Question: 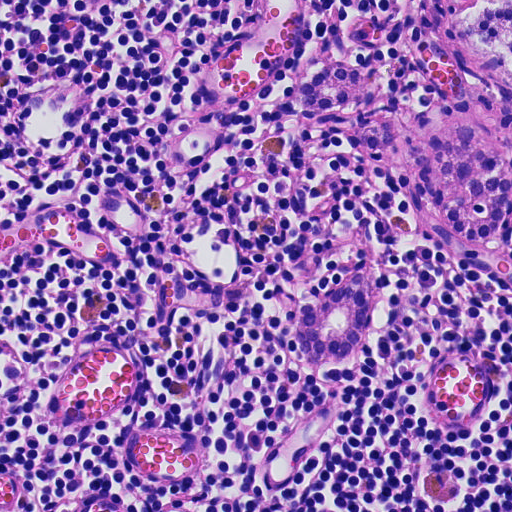
H&E-stained section of a sentinel lymph node (breast cancer), from a whole-slide image, viewed at about 20×: the field is about 0.23 mm across.
What fraction of the image area is metastatic tumour?

Choices:
 (A) about 25% to 45%
 (B) none: no tumour is outlined
 (C) about 5% or less
 (D) about 10% to 20%
 (E) about 50% or more

Answer: (D) about 10% to 20%
About 10% of the field is tumour.
Outlines of four tumour regions, largest first (closed clockwise paths, crop pixels): region 1: (466, 101), (486, 121), (511, 160), (511, 210), (500, 226), (474, 239), (447, 230), (428, 208), (410, 166), (422, 139), (440, 116); region 2: (322, 54), (354, 62), (379, 81), (367, 110), (397, 117), (402, 148), (374, 159), (350, 139), (360, 113), (334, 118), (303, 109), (300, 78); region 3: (363, 269), (373, 304), (373, 330), (358, 355), (344, 362), (320, 366), (296, 350), (292, 320), (312, 298); region 4: (472, 0), (511, 0), (511, 86), (490, 62), (462, 36).